Lymph node section stained with H&E, from a whole-slide image of a breast-cancer sentinel node. Magnification about 10×, about 0.5 mm across the frame.
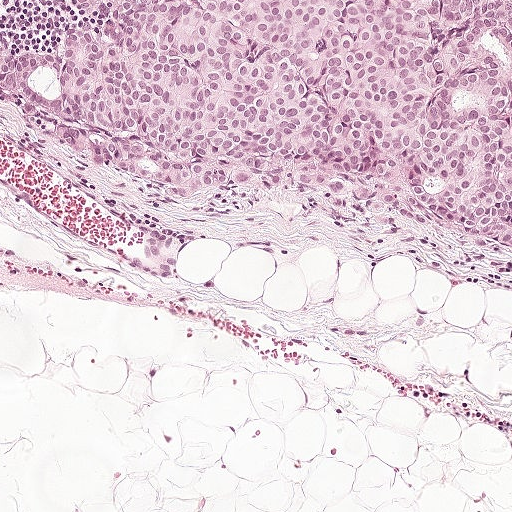
Metastatic tumour outline, simplified to 12 points and listed clockwise in crop pixels (x, y): (73, 0), (511, 0), (511, 249), (392, 215), (338, 215), (307, 190), (155, 199), (93, 170), (76, 145), (0, 102), (0, 54), (64, 58).
Tumour covers about 35% of the frame.